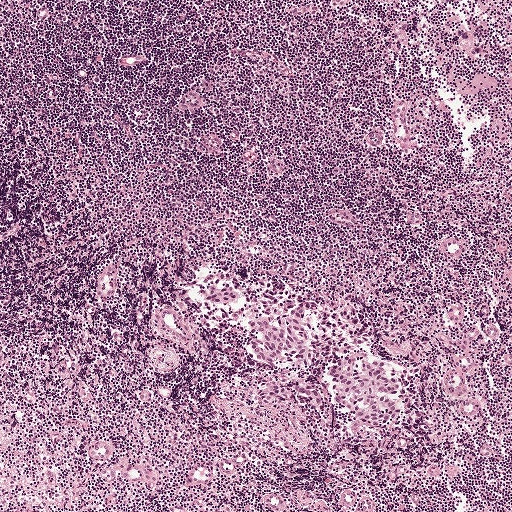
H&E-stained section of a sentinel lymph node (breast cancer), from a whole-slide image, viewed at about 5×: the field is about 1 mm across.
Two metastatic tumour regions, each outlined as a closed clockwise path in crop pixels (x, y), largest first: region 1: (209, 271), (246, 273), (262, 285), (329, 298), (360, 315), (370, 328), (365, 345), (420, 382), (423, 410), (419, 420), (409, 423), (403, 406), (387, 424), (360, 421), (338, 401), (332, 373), (320, 378), (292, 363), (274, 369), (253, 357), (248, 327), (213, 318), (199, 298), (196, 288); region 2: (269, 379), (276, 379), (287, 384), (314, 385), (323, 392), (321, 405), (315, 408), (298, 399), (280, 400), (275, 402), (262, 402), (258, 392), (267, 385).
About 5% of this field is tumour.